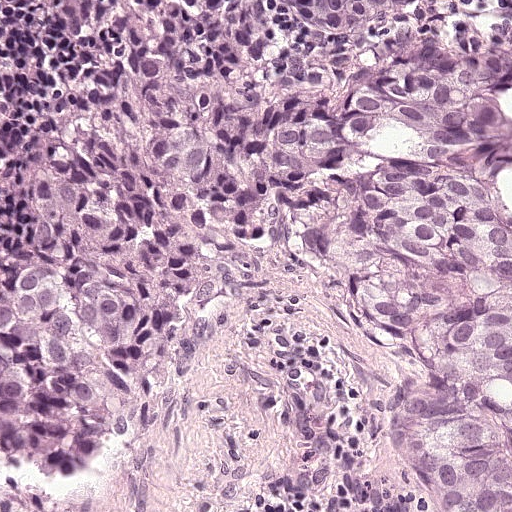
This is a crop of a whole-slide image: an H&E-stained breast-cancer sentinel lymph node section at roughly 20× magnification (the crop spans about 0.25 mm).
The outlined metastatic tumour's edge, as a closed clockwise path of 24 points: (278, 0), (430, 0), (420, 28), (511, 38), (511, 511), (428, 511), (364, 342), (294, 264), (249, 266), (227, 288), (218, 316), (236, 360), (163, 417), (126, 494), (46, 489), (0, 465), (0, 290), (32, 252), (46, 174), (86, 138), (88, 100), (170, 54), (277, 66), (290, 39).
Tumour covers about 70% of the frame.